Question: 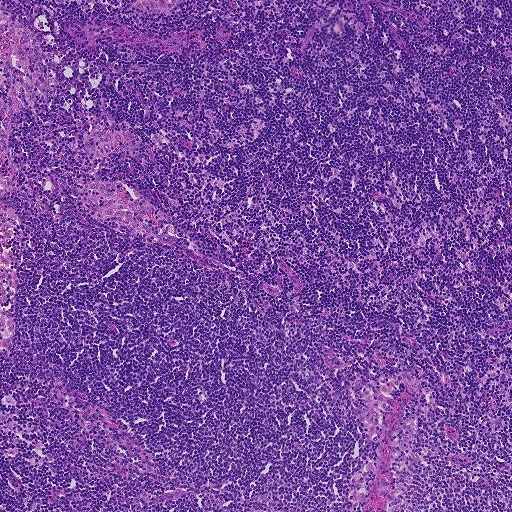
About what magnification does this crop show?

Choices:
 (A) about 2.5×
 (B) about 40×
 (C) about 10×
 (D) about 20×
 (E) about 5×

Answer: (E) about 5×
H&E-stained section of a sentinel lymph node (breast cancer), from a whole-slide image, viewed at about 5×: the field is about 0.93 mm across.